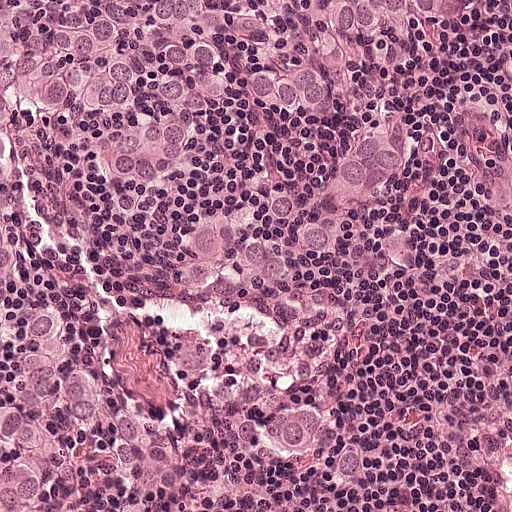
H&E-stained section of a sentinel lymph node (breast cancer), from a whole-slide image, viewed at about 20×: the field is about 0.25 mm across.
Outlines of two tumour regions, largest first (closed clockwise paths, crop pixels): region 1: (0, 0), (457, 0), (428, 51), (348, 67), (371, 114), (410, 137), (404, 206), (327, 270), (274, 288), (226, 286), (185, 264), (177, 237), (316, 190), (332, 152), (316, 132), (264, 112), (219, 117), (176, 140), (155, 192), (140, 196), (72, 174), (49, 134), (2, 144); region 2: (0, 221), (14, 251), (5, 287), (21, 304), (52, 314), (68, 326), (64, 367), (91, 373), (102, 388), (107, 417), (104, 436), (78, 450), (60, 501), (35, 511), (0, 510), (0, 387), (8, 368), (0, 312).
About 35% of this field is tumour.